Image:
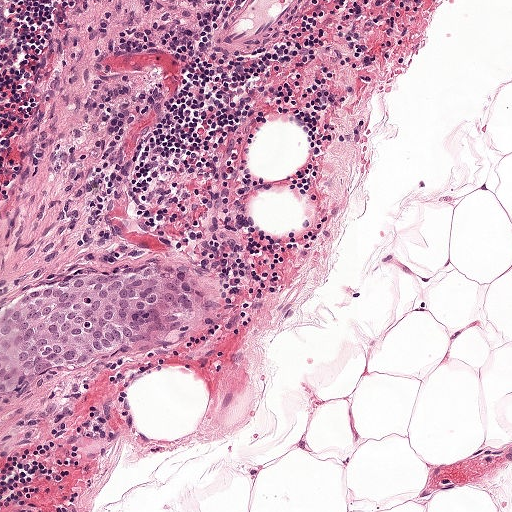
A 0.5-mm field of an H&E-stained sentinel lymph node from a breast-cancer patient (whole-slide image), shown at about 10×.
Question:
Where is the metastatic tumour in this field? Give each region's outline as (x, y) pixel points.
Answer:
One metastatic tumour region; its boundary, reduced to 13 corners and listed clockwise: (178, 262), (194, 268), (200, 286), (177, 328), (111, 358), (60, 370), (17, 390), (0, 404), (0, 326), (20, 298), (60, 288), (95, 270), (137, 272).
About 5% of this field is tumour.